Question: 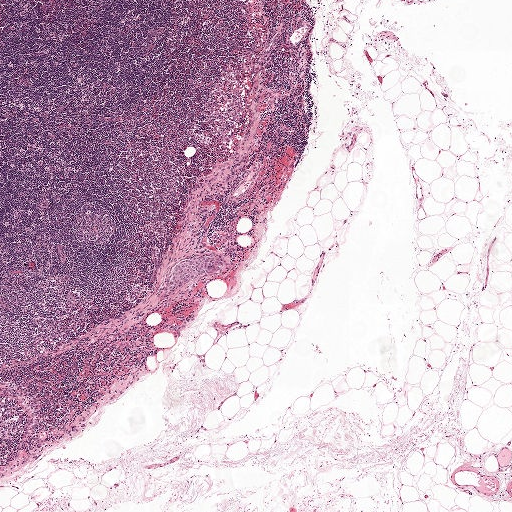
H&E-stained section of a sentinel lymph node (breast cancer), from a whole-slide image, viewed at about 2.5×: the field is about 2.0 mm across.
Estimate the proportion of this field that is metastatic tumour.

Choices:
 (A) about 5% or less
 (B) about 50% or more
 (C) none: no tumour is outlined
 (D) about 10% to 20%
 (E) about 25% to 45%

Answer: (A) about 5% or less
Under 5% of the field is tumour.
The outlined metastatic tumour's edge, as a closed clockwise path of 11 points: (219, 253), (223, 254), (224, 259), (219, 270), (189, 280), (175, 289), (166, 289), (167, 280), (179, 262), (198, 255), (209, 256).